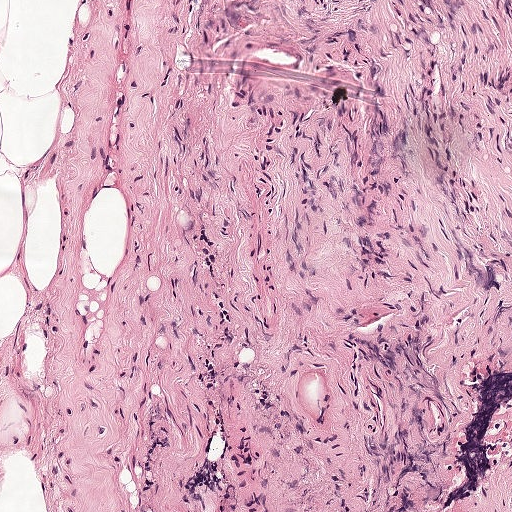
H&E-stained section of a sentinel lymph node (breast cancer), from a whole-slide image, viewed at about 10×: the field is about 0.5 mm across.
Question: Is there metastatic carcinoma in this field?
Answer: No: no metastatic tumour is outlined anywhere in this field.